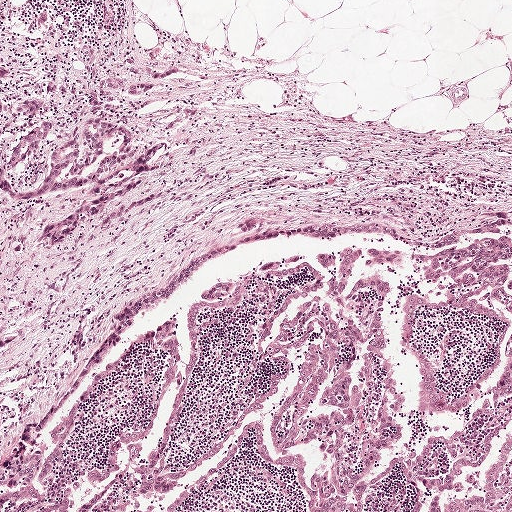
Lymph node section stained with H&E, from a whole-slide image of a breast-cancer sentinel node. Magnification about 5×, about 1 mm across the frame.